Question: 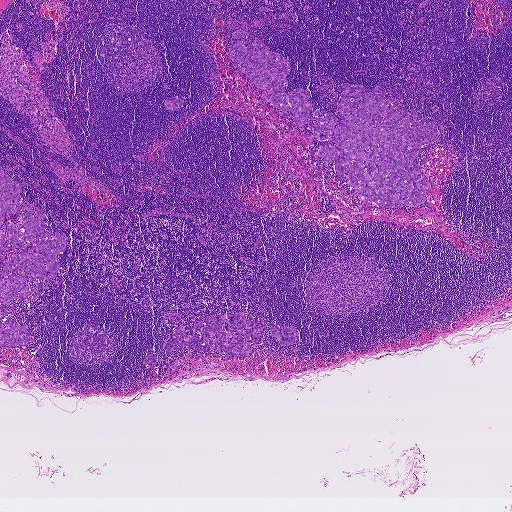
A 1.9-mm field of an H&E-stained sentinel lymph node from a breast-cancer patient (whole-slide image), shown at about 2.5×.
Estimate the proportion of this field that is metastatic tumour.

Choices:
 (A) none: no tumour is outlined
 (B) about 10% to 20%
 (C) about 25% to 45%
 (D) about 50% or more
 (E) about 5% or less

Answer: (B) about 10% to 20%
Boundaries of eight metastatic tumour regions, simplified and listed clockwise, largest first: region 1: (344, 83), (362, 84), (366, 93), (381, 88), (385, 99), (395, 98), (438, 131), (416, 154), (427, 186), (424, 202), (380, 207), (353, 188), (348, 172), (336, 172), (334, 159), (318, 156), (324, 144), (341, 150), (317, 138), (313, 128), (315, 117), (328, 112), (339, 126), (335, 111); region 2: (0, 165), (21, 188), (19, 213), (10, 215), (10, 223), (19, 223), (25, 205), (31, 205), (33, 217), (40, 208), (43, 213), (44, 229), (66, 239), (65, 251), (58, 256), (56, 276), (39, 278), (27, 274), (28, 290), (23, 298), (8, 304), (3, 299); region 3: (257, 40), (268, 47), (266, 53), (281, 55), (288, 66), (288, 82), (284, 86), (286, 94), (296, 88), (309, 95), (306, 103), (311, 106), (308, 122), (296, 125), (296, 115), (286, 115), (267, 101), (265, 96), (271, 94), (241, 73), (228, 54), (238, 42), (246, 46); region 4: (243, 312), (246, 318), (257, 316), (263, 322), (260, 344), (250, 346), (250, 352), (245, 356), (228, 357), (210, 351), (210, 348), (200, 351), (176, 346), (169, 354), (164, 349), (170, 331), (178, 325), (189, 335), (200, 337), (194, 323), (205, 322), (208, 316), (215, 314); region 5: (11, 318), (15, 323), (18, 322), (28, 328), (30, 339), (26, 346), (11, 347), (0, 345), (0, 323); region 6: (274, 324), (275, 326), (281, 324), (284, 327), (293, 326), (298, 330), (296, 343), (283, 345), (279, 344), (279, 338), (276, 340), (271, 336), (270, 327); region 7: (170, 97), (173, 97), (181, 99), (183, 101), (183, 104), (182, 107), (175, 110), (172, 110), (168, 110), (165, 107), (164, 104), (164, 101); region 8: (157, 352), (158, 353), (157, 356), (159, 358), (159, 364), (157, 366), (151, 368), (146, 367), (144, 365), (143, 362), (144, 359), (148, 355).
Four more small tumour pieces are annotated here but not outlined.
About 10% of the field is tumour.